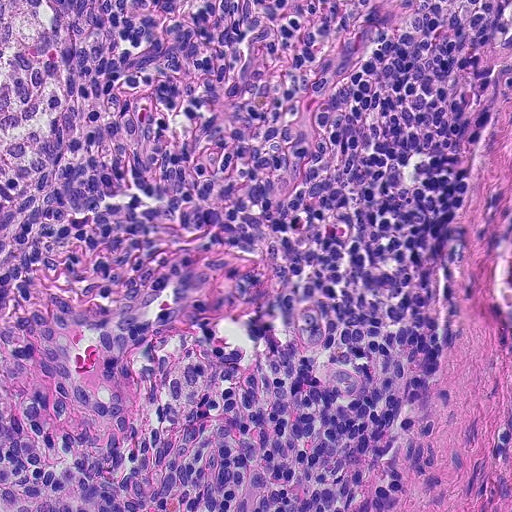
This is a crop of a whole-slide image: an H&E-stained breast-cancer sentinel lymph node section at roughly 20× magnification (the crop spans about 0.23 mm).